Image:
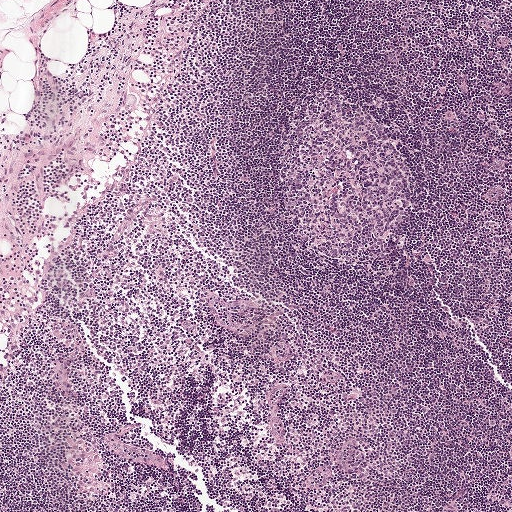
Lymph node section stained with H&E, from a whole-slide image of a breast-cancer sentinel node. Magnification about 5×, about 1 mm across the frame.
Question:
Is there metastatic carcinoma in this field?
Answer:
No. No metastatic tumour is outlined in this field.